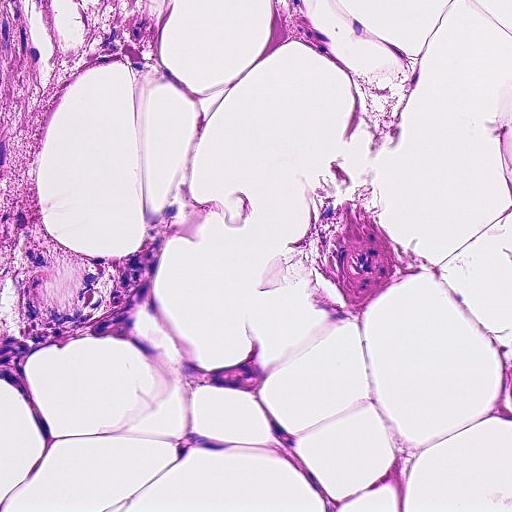
Lymph node section stained with H&E, from a whole-slide image of a breast-cancer sentinel node. Magnification about 20×, about 0.23 mm across the frame.
Question: Does this lymph node field contain metastatic tumour?
Answer: No. No metastatic tumour is outlined in this field.